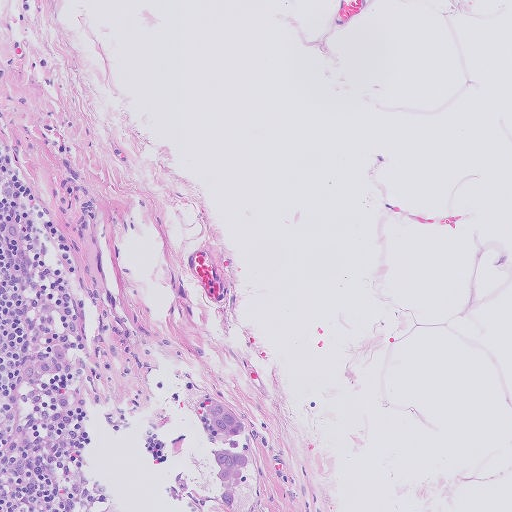
Lymph node section stained with H&E, from a whole-slide image of a breast-cancer sentinel node. Magnification about 10×, about 0.51 mm across the frame.
Question: Where is the metastatic tumour in this field?
Answer: Boundaries of two metastatic tumour regions, simplified and listed clockwise, largest first: region 1: (216, 451), (243, 452), (248, 456), (248, 464), (242, 468), (240, 482), (235, 487), (235, 501), (232, 507), (226, 505), (222, 498), (220, 484), (217, 478), (217, 464), (213, 458); region 2: (210, 398), (217, 401), (236, 416), (245, 430), (238, 439), (238, 447), (232, 449), (226, 439), (220, 438), (205, 414), (202, 408), (203, 400).
Tumour covers under 5% of the frame.